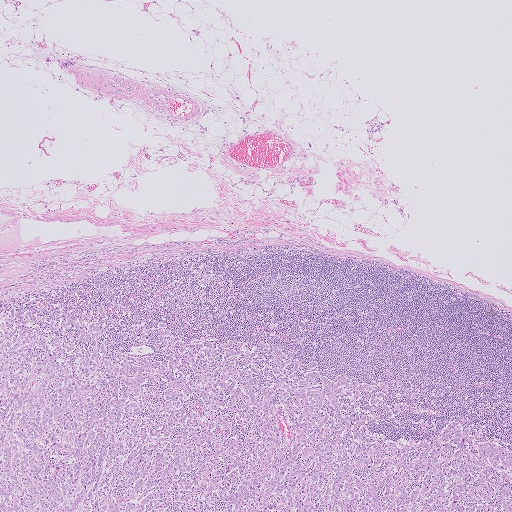
H&E-stained section of a sentinel lymph node (breast cancer), from a whole-slide image, viewed at about 2.5×: the field is about 2.0 mm across.
Metastatic tumour outline, simplified to 11 points and listed clockwise in crop pixels (x, y): (0, 310), (164, 313), (197, 333), (396, 381), (408, 397), (381, 426), (398, 437), (457, 420), (510, 447), (511, 511), (0, 511).
The annotated tumour makes up about 30% of the crop.